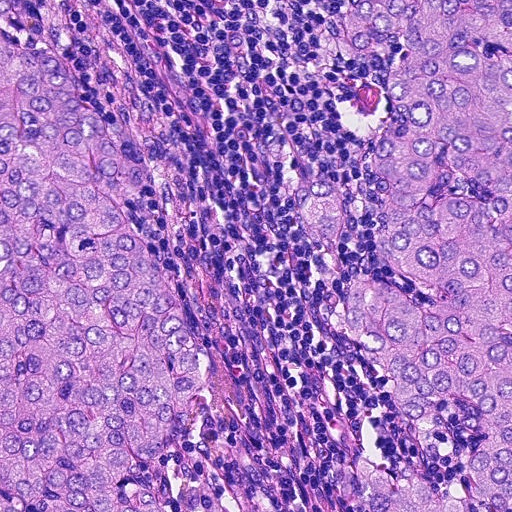
A 0.23-mm field of an H&E-stained sentinel lymph node from a breast-cancer patient (whole-slide image), shown at about 20×.
Metastatic tumour is annotated in this field.
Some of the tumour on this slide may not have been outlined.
Outlines of three tumour regions, largest first (closed clockwise paths, crop pixels): region 1: (0, 0), (17, 0), (6, 36), (27, 50), (54, 47), (82, 100), (139, 137), (149, 186), (128, 200), (131, 226), (166, 265), (208, 386), (124, 486), (172, 511), (57, 511), (51, 486), (36, 508), (0, 511); region 2: (334, 0), (511, 0), (511, 511), (477, 502), (454, 482), (476, 422), (458, 393), (430, 408), (419, 434), (360, 348), (335, 330), (328, 298), (345, 272), (376, 274), (424, 300), (379, 246), (373, 215), (370, 150), (398, 38), (339, 62), (311, 46), (320, 12); region 3: (395, 464), (452, 492), (478, 511), (344, 511), (364, 468).
About 55% of the image area is annotated as tumour.